Question: 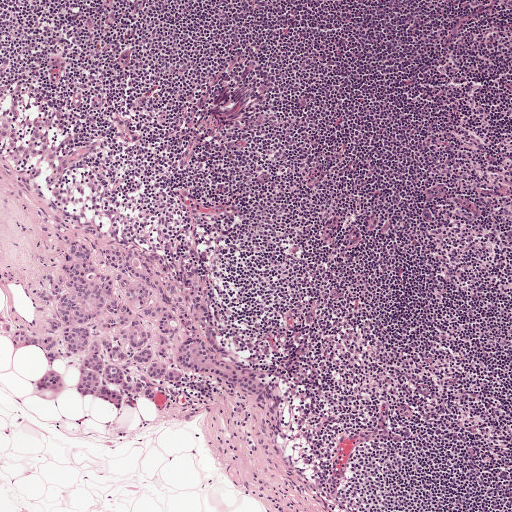
At roughly what magnification is this field shown?

Choices:
 (A) about 5×
 (B) about 40×
 (C) about 2.5×
 (D) about 10×
 (E) about 20×

Answer: (A) about 5×
This is a crop of a whole-slide image: an H&E-stained breast-cancer sentinel lymph node section at roughly 5× magnification (the crop spans about 1 mm).
Boundaries of two metastatic tumour regions, simplified and listed clockwise, largest first: region 1: (73, 240), (111, 274), (118, 299), (151, 331), (144, 348), (169, 370), (177, 344), (194, 337), (264, 389), (194, 372), (151, 381), (153, 398), (136, 393), (136, 408), (125, 394), (118, 412), (83, 398), (80, 367), (93, 343), (143, 349), (118, 328), (102, 331), (115, 314), (105, 307), (81, 326), (89, 340), (76, 354), (63, 342), (70, 327), (56, 331), (64, 387), (42, 392), (49, 351), (15, 351), (2, 324), (44, 335), (58, 304), (35, 292), (49, 274), (68, 289); region 2: (113, 244), (130, 245), (155, 254), (168, 265), (173, 282), (188, 305), (205, 305), (208, 313), (195, 323), (196, 332), (189, 336), (181, 334), (181, 326), (172, 339), (168, 356), (162, 358), (158, 353), (161, 336), (156, 328), (157, 320), (145, 318), (128, 303), (104, 256), (105, 247).
About 5% of the image area is annotated as tumour.